A 0.25-mm field of an H&E-stained sentinel lymph node from a breast-cancer patient (whole-slide image), shown at about 20×.
Image:
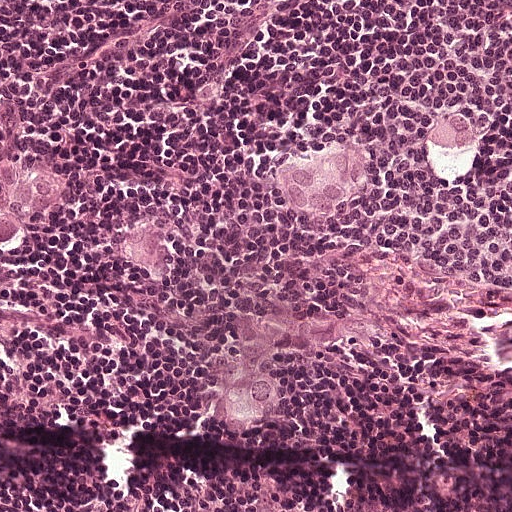
Question:
Which parts of this field are metastatic tumour?
Answer:
Outlines of three tumour regions, largest first (closed clockwise paths, crop pixels): region 1: (334, 138), (352, 147), (366, 160), (368, 187), (366, 192), (356, 202), (336, 200), (326, 217), (282, 199), (272, 176), (274, 162), (280, 154); region 2: (37, 160), (46, 160), (54, 164), (66, 174), (66, 188), (48, 200), (35, 216), (14, 216), (19, 222), (16, 227), (19, 231), (19, 237), (13, 241), (0, 241), (0, 214), (10, 214), (5, 212), (5, 199), (8, 198), (10, 172), (22, 164); region 3: (133, 220), (160, 226), (162, 230), (168, 232), (168, 247), (176, 262), (176, 272), (174, 276), (152, 276), (144, 274), (132, 268), (128, 256), (108, 247), (112, 228).
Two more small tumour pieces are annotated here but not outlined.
Tumour covers about 5% of the frame.